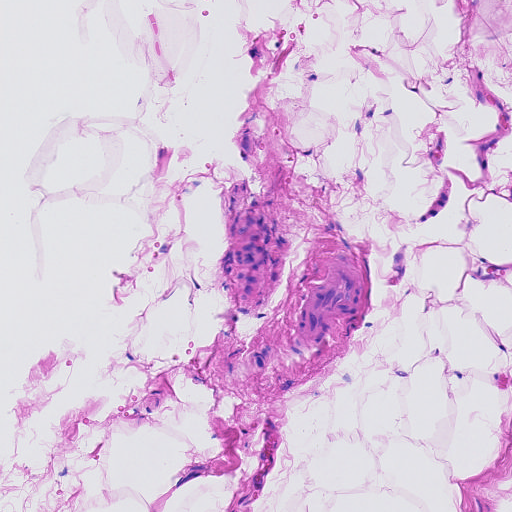
Lymph node section stained with H&E, from a whole-slide image of a breast-cancer sentinel node. Magnification about 10×, about 0.46 mm across the frame.